Image:
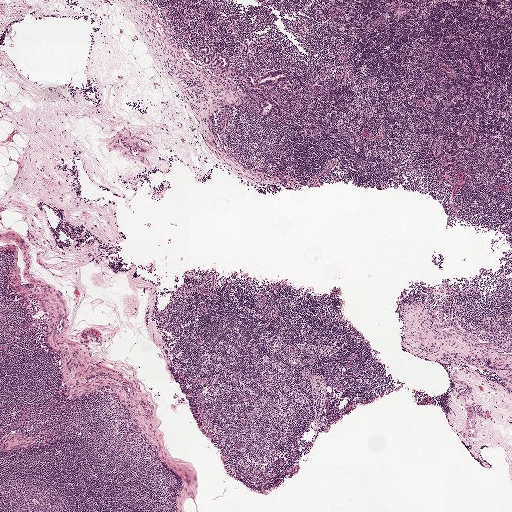
A 2.0-mm field of an H&E-stained sentinel lymph node from a breast-cancer patient (whole-slide image), shown at about 2.5×.
Question:
Is there metastatic carcinoma in this field?
Answer:
Yes.
Four metastatic tumour regions, each outlined as a closed clockwise path in crop pixels (x, y), largest first: region 1: (197, 46), (207, 46), (207, 52), (211, 56), (226, 56), (229, 64), (234, 64), (241, 70), (255, 70), (258, 73), (279, 69), (288, 72), (289, 74), (289, 78), (278, 85), (257, 90), (260, 90), (277, 102), (281, 111), (279, 113), (270, 113), (266, 115), (255, 114), (254, 105), (246, 95), (244, 86), (235, 78), (223, 79), (219, 76), (219, 69), (216, 66), (211, 63), (202, 62), (200, 55), (196, 52); region 2: (308, 123), (309, 124), (310, 123), (318, 126), (319, 130), (318, 134), (306, 134), (301, 134), (297, 133), (298, 131), (305, 129); region 3: (183, 30), (190, 30), (194, 33), (195, 35), (194, 41), (193, 41), (190, 41), (186, 40), (181, 37), (180, 35), (181, 32); region 4: (269, 89), (275, 91), (278, 95), (282, 100), (283, 102), (283, 105), (282, 105), (279, 103), (275, 99), (273, 96), (268, 92).
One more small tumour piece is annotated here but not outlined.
Under 5% of the image area is annotated as tumour.

Image:
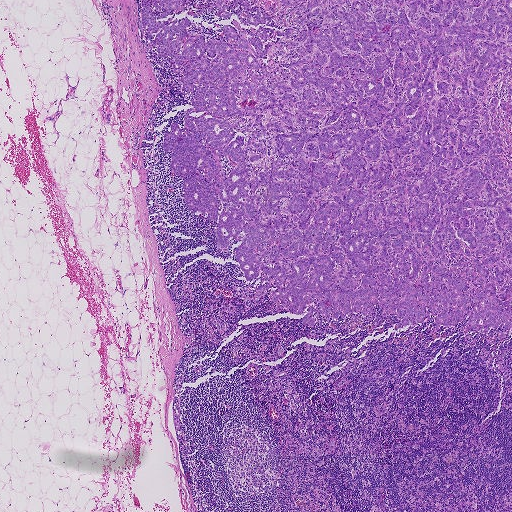
A 1.9-mm field of an H&E-stained sentinel lymph node from a breast-cancer patient (whole-slide image), shown at about 2.5×.
Question:
Is there metastatic carcinoma in this field?
Answer:
Yes.
The outlined metastatic tumour's edge, as a closed clockwise path of 21 points: (511, 0), (511, 334), (490, 344), (498, 331), (460, 333), (465, 318), (430, 336), (429, 313), (393, 330), (378, 302), (369, 321), (309, 328), (269, 288), (245, 306), (261, 281), (235, 261), (242, 241), (218, 249), (163, 150), (192, 106), (140, 3).
About 40% of the image area is annotated as tumour.

Image:
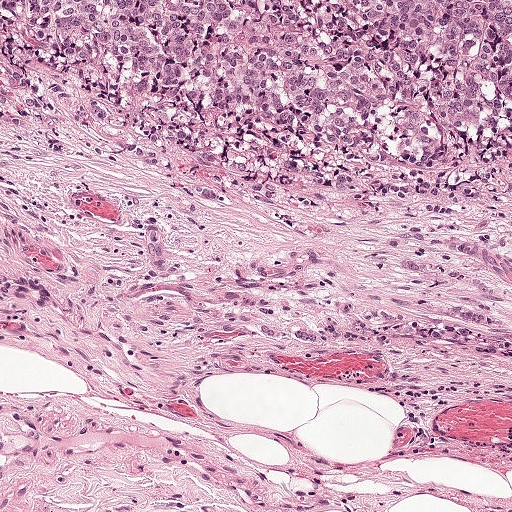
A 0.5-mm field of an H&E-stained sentinel lymph node from a breast-cancer patient (whole-slide image), shown at about 10×.
Question:
Is there metastatic carcinoma in this field?
Answer:
Yes.
Tumour region outline (a closed clockwise path, crop pixels): (0, 0), (511, 0), (511, 260), (398, 240), (0, 130).
About 40% of this field is tumour.

Image:
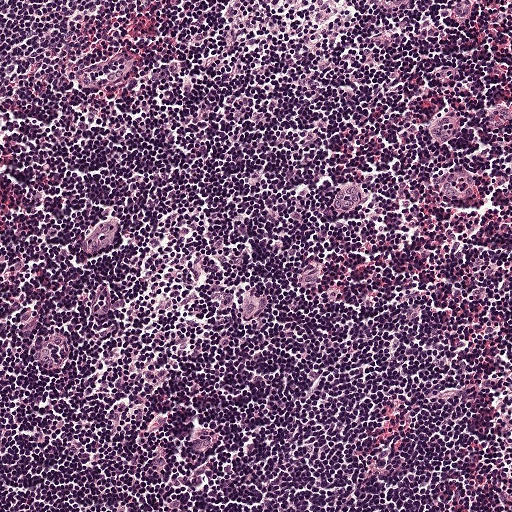
A 0.5-mm field of an H&E-stained sentinel lymph node from a breast-cancer patient (whole-slide image), shown at about 10×.
Question:
Is there metastatic carcinoma in this field?
Answer:
No, this field holds no outlined metastasis.